Image:
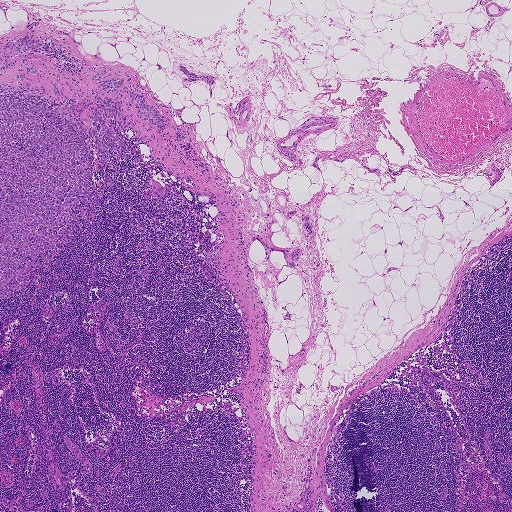
H&E-stained section of a sentinel lymph node (breast cancer), from a whole-slide image, viewed at about 2.5×: the field is about 1.9 mm across.
Question:
Which parts of this field are metastatic tumour? Answer with the outline of each region, in pixels.
Answer:
Three metastatic tumour regions, each outlined as a closed clockwise path in crop pixels (x, y), largest first: region 1: (33, 65), (31, 86), (52, 95), (54, 80), (73, 99), (109, 94), (95, 87), (93, 73), (124, 78), (113, 95), (126, 121), (127, 160), (92, 171), (99, 180), (104, 171), (113, 186), (53, 259), (38, 259), (25, 291), (1, 298), (0, 82); region 2: (22, 36), (41, 40), (43, 46), (41, 48), (13, 64), (5, 75), (0, 75), (0, 55), (1, 48), (4, 44); region 3: (129, 92), (145, 95), (148, 104), (159, 110), (159, 114), (165, 119), (166, 128), (165, 130), (158, 130), (140, 116), (136, 111), (136, 104), (128, 95).
About 10% of this field is tumour.